This is a crop of a whole-slide image: an H&E-stained breast-cancer sentinel lymph node section at roughly 10× magnification (the crop spans about 0.46 mm).
Image:
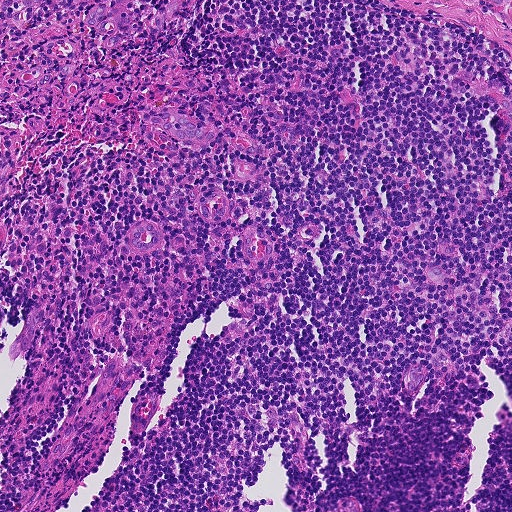
Question:
Does this lymph node field contain metastatic tumour?
Answer:
Yes.
Boundaries of three metastatic tumour regions, simplified and listed clockwise, largest first: region 1: (147, 110), (170, 111), (192, 120), (196, 127), (202, 130), (208, 124), (215, 126), (216, 134), (213, 141), (199, 146), (176, 140), (163, 130), (146, 126), (140, 120), (140, 113); region 2: (98, 0), (110, 0), (107, 3), (108, 10), (96, 29), (88, 29), (85, 22), (86, 14); region 3: (0, 0), (41, 0), (38, 8), (30, 10), (23, 4), (14, 3), (7, 9), (0, 10).
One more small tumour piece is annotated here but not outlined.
Under 5% of this field is tumour.